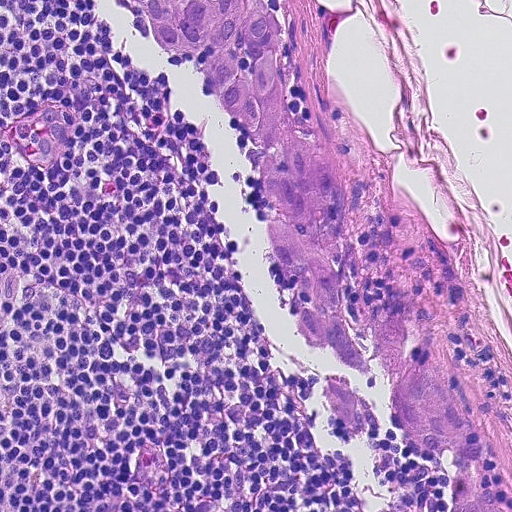
Lymph node section stained with H&E, from a whole-slide image of a breast-cancer sentinel node. Magnification about 20×, about 0.23 mm across the frame.
One metastatic tumour region; its boundary, reduced to 24 corners and listed clockwise: (118, 0), (262, 0), (281, 12), (285, 114), (340, 154), (351, 186), (339, 288), (366, 309), (400, 312), (461, 362), (486, 426), (483, 492), (511, 511), (448, 511), (446, 470), (390, 430), (376, 365), (369, 380), (289, 317), (267, 254), (253, 154), (210, 100), (200, 66), (166, 62).
The annotated tumour makes up about 15% of the crop.